Question: 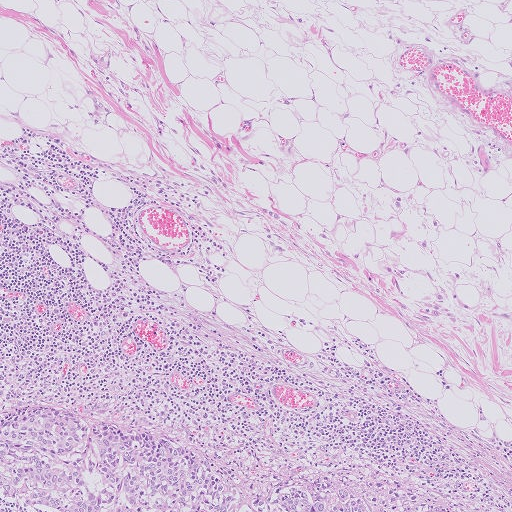
Which magnification is this H&E lymph node field most likely shown at?

Choices:
 (A) about 5×
 (B) about 10×
 (C) about 2.5×
 (D) about 40×
 (E) about 20×

Answer: (A) about 5×
H&E-stained section of a sentinel lymph node (breast cancer), from a whole-slide image, viewed at about 5×: the field is about 1.0 mm across.
Metastatic tumour outline, simplified to 9 points and listed clockwise in crop pixels (x, y): (0, 412), (82, 412), (197, 449), (258, 496), (302, 468), (390, 475), (419, 489), (442, 511), (0, 511).
The annotated tumour makes up about 10% of the crop.
Question: 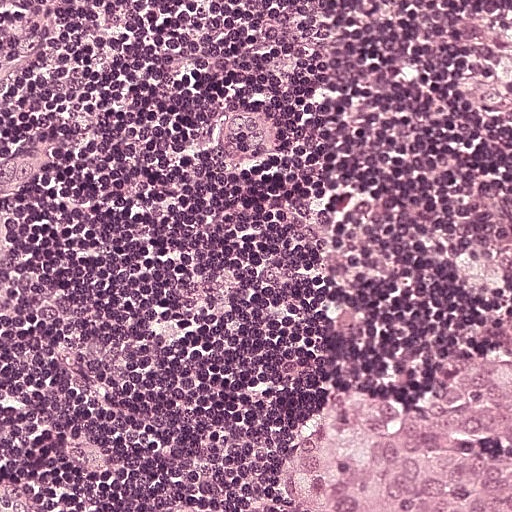
Which magnification is this H&E lymph node field most likely shown at?

Choices:
 (A) about 40×
 (B) about 10×
 (C) about 2.5×
 (D) about 5×
 (E) about 20×

Answer: (E) about 20×
A 0.25-mm field of an H&E-stained sentinel lymph node from a breast-cancer patient (whole-slide image), shown at about 20×.
One metastatic tumour region; its boundary, reduced to 8 corners and listed clockwise: (511, 354), (511, 511), (268, 511), (261, 461), (270, 434), (304, 400), (366, 384), (436, 382).
The annotated tumour makes up about 10% of the crop.
Question: 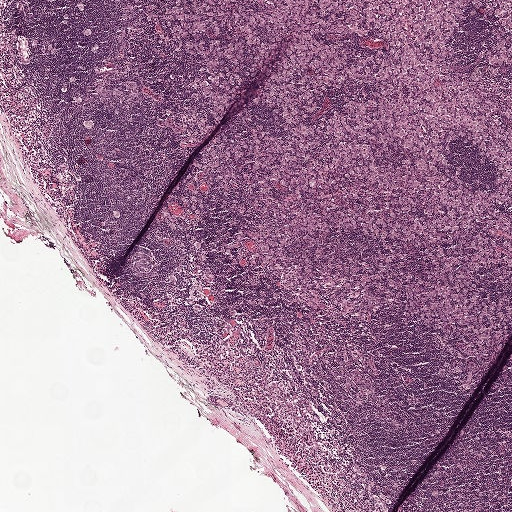
Which magnification is this H&E lymph node field most likely shown at?

Choices:
 (A) about 40×
 (B) about 5×
 (C) about 10×
 (D) about 2.5×
 (E) about 20×

Answer: (D) about 2.5×
A 2.0-mm field of an H&E-stained sentinel lymph node from a breast-cancer patient (whole-slide image), shown at about 2.5×.
Metastatic tumour is annotated in this field.
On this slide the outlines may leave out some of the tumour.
Metastatic tumour outline, simplified to 24 points and listed clockwise in crop pixels (x, y): (511, 0), (511, 325), (492, 348), (465, 356), (419, 331), (401, 303), (378, 314), (344, 307), (360, 245), (350, 234), (248, 279), (227, 266), (222, 245), (247, 189), (225, 150), (277, 122), (265, 110), (228, 122), (202, 113), (185, 87), (202, 68), (171, 44), (161, 18), (166, 5).
The outline encloses three non-tumour holes totalling about 5% of the region's area.
The annotated tumour makes up about 30% of the crop.
Question: 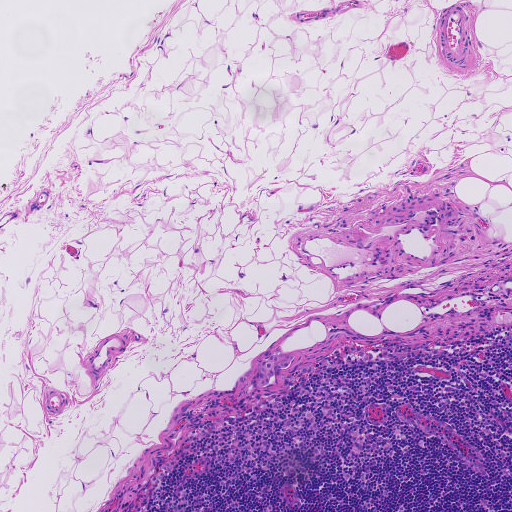
Which magnification is this H&E lymph node field most likely shown at?

Choices:
 (A) about 10×
 (B) about 5×
 (C) about 20×
 (D) about 40×
 (E) about 2.5×

Answer: (B) about 5×
Lymph node section stained with H&E, from a whole-slide image of a breast-cancer sentinel node. Magnification about 5×, about 0.93 mm across the frame.
Tumour region outline (a closed clockwise path, crop pixels): (283, 353), (296, 355), (289, 366), (277, 372), (268, 384), (256, 388), (251, 388), (249, 380), (255, 367), (256, 361).
Under 5% of the image area is annotated as tumour.